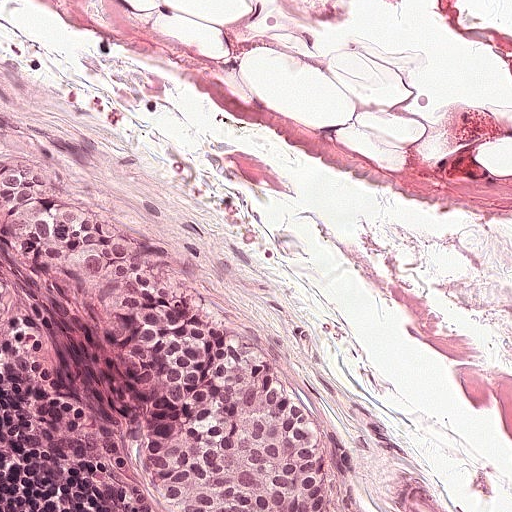
A 0.25-mm field of an H&E-stained sentinel lymph node from a breast-cancer patient (whole-slide image), shown at about 20×.
Metastatic tumour outline, simplified to 15 points and listed clockwise in crop pixels (x, y): (19, 172), (60, 188), (133, 240), (200, 315), (236, 335), (302, 399), (326, 442), (346, 511), (164, 511), (144, 415), (119, 349), (76, 300), (40, 282), (10, 230), (0, 184).
Tumour covers about 15% of the frame.